This is a crop of a whole-slide image: an H&E-stained breast-cancer sentinel lymph node section at roughly 20× magnification (the crop spans about 0.26 mm).
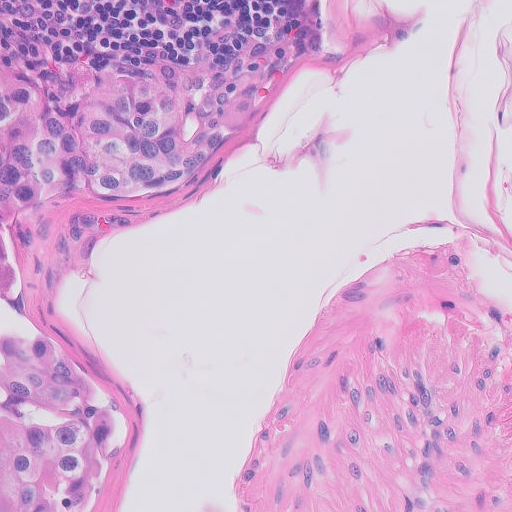
Tumour region outline (a closed clockwise path, crop pixels): (0, 0), (151, 0), (226, 96), (140, 168), (23, 197), (66, 303), (94, 414), (61, 511), (0, 511).
Tumour covers about 20% of the frame.